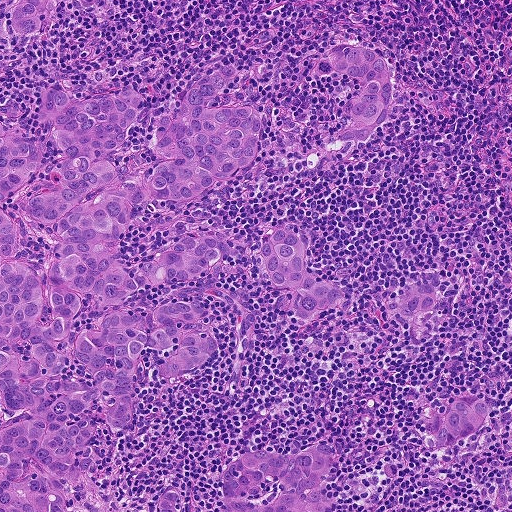
H&E-stained section of a sentinel lymph node (breast cancer), from a whole-slide image, viewed at about 10×: the field is about 0.46 mm across.
Boundaries of five metastatic tumour regions, simplified and listed clockwise, largest first: region 1: (236, 64), (242, 81), (214, 103), (260, 106), (252, 175), (150, 206), (124, 242), (125, 265), (209, 228), (249, 248), (290, 226), (348, 305), (305, 321), (284, 310), (257, 254), (234, 248), (201, 325), (225, 338), (217, 360), (166, 383), (152, 370), (166, 350), (147, 350), (132, 430), (102, 424), (100, 466), (68, 485), (70, 508), (0, 511), (0, 118), (40, 144), (23, 192), (48, 181), (59, 154), (36, 114), (37, 88), (146, 93), (118, 158), (148, 144), (166, 103); region 2: (341, 438), (341, 462), (329, 482), (336, 504), (329, 511), (214, 511), (225, 504), (221, 482), (230, 460), (251, 451), (296, 452); region 3: (356, 44), (378, 48), (391, 68), (391, 92), (387, 116), (373, 134), (351, 144), (328, 141), (348, 117), (354, 95), (363, 92), (361, 81), (348, 78), (328, 66), (328, 51); region 4: (483, 395), (487, 398), (490, 422), (472, 434), (450, 444), (427, 446), (449, 406), (460, 399), (470, 405); region 5: (18, 0), (57, 0), (58, 3), (52, 20), (41, 36), (29, 37), (12, 30), (4, 24), (12, 6).
About 35% of the image area is annotated as tumour.